Image:
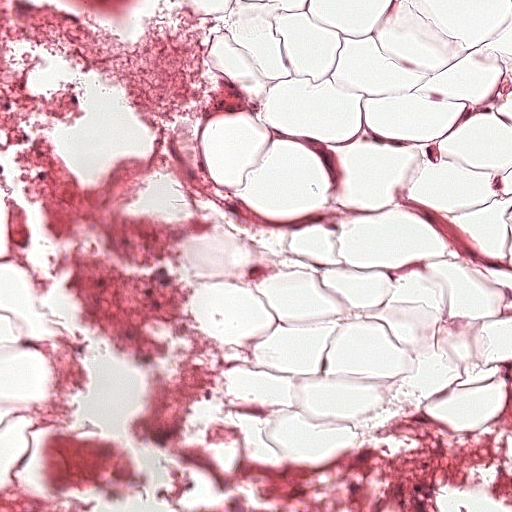
This is a crop of a whole-slide image: an H&E-stained breast-cancer sentinel lymph node section at roughly 20× magnification (the crop spans about 0.25 mm).
Question:
Does this lymph node field contain metastatic tumour?
Answer:
No: no metastatic tumour is outlined anywhere in this field.